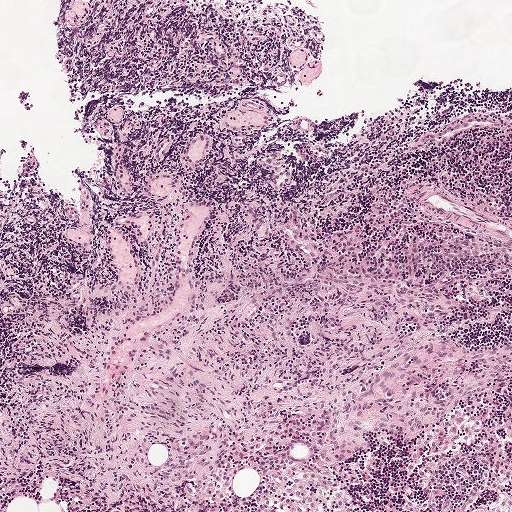
A 1-mm field of an H&E-stained sentinel lymph node from a breast-cancer patient (whole-slide image), shown at about 5×.
Question: Is there metastatic carcinoma in this field?
Answer: No. No metastatic tumour is outlined in this field.